This is a crop of a whole-slide image: an H&E-stained breast-cancer sentinel lymph node section at roughly 2.5× magnification (the crop spans about 2.0 mm).
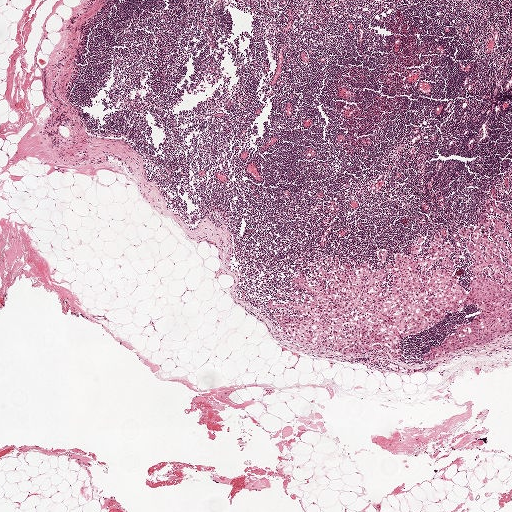
This field holds annotated metastatic tumour.
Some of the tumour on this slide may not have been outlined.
Boundaries of two metastatic tumour regions, simplified and listed clockwise, largest first: region 1: (420, 231), (427, 237), (423, 253), (435, 231), (453, 244), (467, 288), (465, 299), (461, 307), (404, 339), (399, 357), (308, 348), (288, 337), (267, 299), (292, 283), (295, 274), (310, 272), (324, 256), (374, 261), (377, 267), (380, 246), (395, 259), (399, 251), (410, 252), (410, 242); region 2: (498, 185), (509, 192), (511, 205), (511, 326), (500, 337), (484, 346), (459, 348), (435, 358), (424, 358), (429, 345), (458, 324), (477, 322), (484, 316), (466, 300), (472, 256), (460, 236), (459, 227), (477, 219), (482, 199), (494, 186).
About 10% of the image area is annotated as tumour.